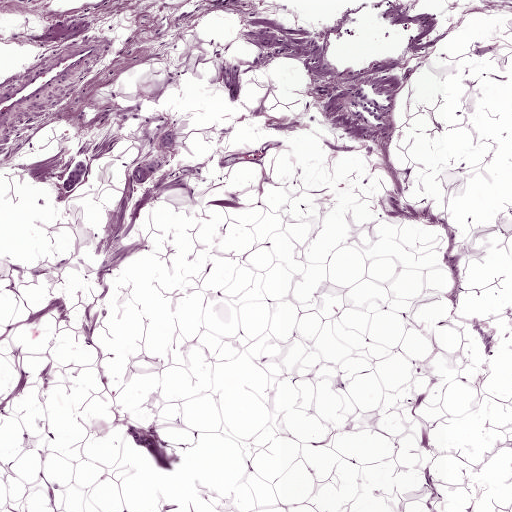
This is a crop of a whole-slide image: an H&E-stained breast-cancer sentinel lymph node section at roughly 5× magnification (the crop spans about 1 mm).
Metastatic tumour outline, simplified to 8 points and listed clockwise in crop pixels (x, y): (81, 160), (85, 161), (86, 167), (80, 184), (67, 192), (64, 184), (68, 171), (74, 163).
The annotated tumour makes up under 5% of the crop.